Question: 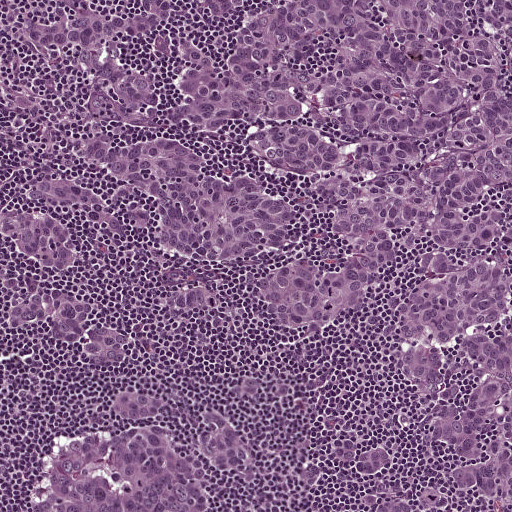
This is a crop of a whole-slide image: an H&E-stained breast-cancer sentinel lymph node section at roughly 10× magnification (the crop spans about 0.5 mm).
About how much of this crop is taken up by metastatic carcinoma?

Choices:
 (A) about 50% or more
 (B) about 25% to 45%
 (C) none: no tumour is outlined
 (D) about 5% or less
 (E) about 10% to 20%

Answer: (A) about 50% or more
About 80% of the field is tumour.
Metastatic tumour outline, simplified to 40 points and listed clockwise in crop pixels (x, y): (41, 0), (511, 0), (511, 511), (359, 511), (330, 486), (302, 511), (30, 511), (36, 468), (103, 422), (114, 390), (180, 382), (279, 474), (330, 433), (410, 418), (352, 323), (320, 331), (293, 393), (230, 407), (230, 376), (276, 355), (279, 324), (236, 273), (220, 320), (174, 316), (161, 238), (93, 230), (69, 273), (144, 356), (79, 369), (10, 330), (14, 293), (65, 277), (0, 245), (0, 202), (94, 172), (72, 154), (93, 131), (86, 76), (20, 28), (48, 20).